H&E-stained section of a sentinel lymph node (breast cancer), from a whole-slide image, viewed at about 10×: the field is about 0.5 mm across.
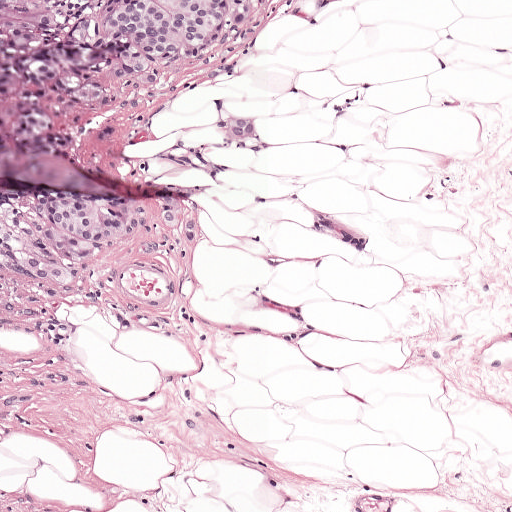
Five metastatic tumour regions, each outlined as a closed clockwise path in crop pixels (x, y), largest first: region 1: (103, 0), (239, 0), (236, 25), (201, 60), (135, 94), (78, 110), (56, 101), (48, 75), (60, 47); region 2: (61, 186), (94, 187), (186, 208), (180, 236), (149, 227), (73, 300), (25, 288), (0, 265), (0, 248); region 3: (0, 0), (58, 0), (54, 31), (20, 38), (0, 29); region 4: (234, 109), (267, 121), (267, 134), (262, 152), (232, 148), (221, 130); region 5: (30, 110), (58, 115), (58, 130), (38, 140), (18, 141), (8, 133), (11, 115).
Tumour covers about 10% of the frame.